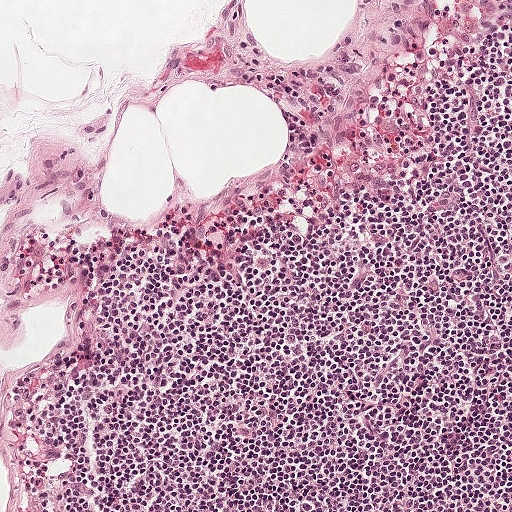
H&E-stained section of a sentinel lymph node (breast cancer), from a whole-slide image, viewed at about 10×: the field is about 0.5 mm across.
Question: Is there metastatic carcinoma in this field?
Answer: No, this field holds no outlined metastasis.